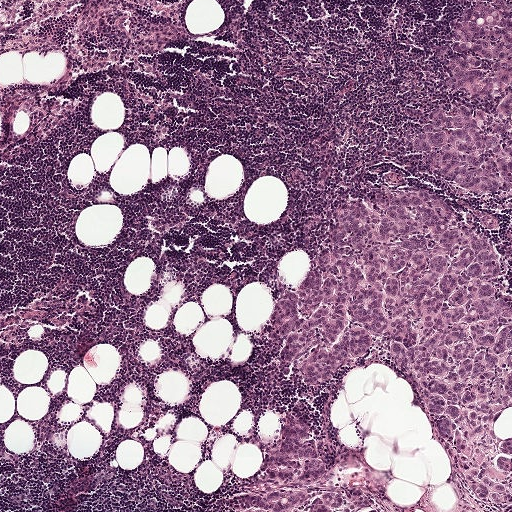
H&E-stained section of a sentinel lymph node (breast cancer), from a whole-slide image, viewed at about 5×: the field is about 1 mm across.
Boundaries of three metastatic tumour regions, simplified and listed clockwise, largest first: region 1: (427, 192), (450, 204), (495, 254), (500, 288), (511, 296), (511, 409), (494, 434), (511, 440), (511, 511), (492, 511), (466, 490), (379, 340), (367, 363), (310, 393), (294, 385), (280, 348), (266, 338), (281, 298), (301, 287), (327, 248), (327, 217), (358, 198); region 2: (459, 0), (511, 0), (511, 194), (501, 202), (444, 187), (412, 153), (428, 108), (460, 102), (483, 113), (496, 103), (461, 100), (439, 88), (442, 78), (429, 53), (451, 33), (461, 15); region 3: (300, 416), (314, 440), (315, 454), (327, 474), (343, 486), (362, 486), (372, 494), (380, 511), (245, 511), (250, 495), (274, 493), (274, 485), (264, 476), (267, 464), (279, 446), (284, 429), (291, 417).
Tumour covers about 25% of the frame.